Image:
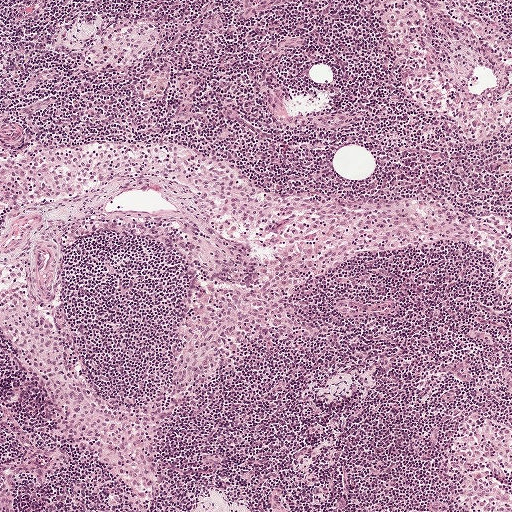
H&E-stained section of a sentinel lymph node (breast cancer), from a whole-slide image, viewed at about 5×: the field is about 1 mm across.
Question:
Does this lymph node field contain metastatic tumour?
Answer:
No. No metastatic tumour is outlined in this field.